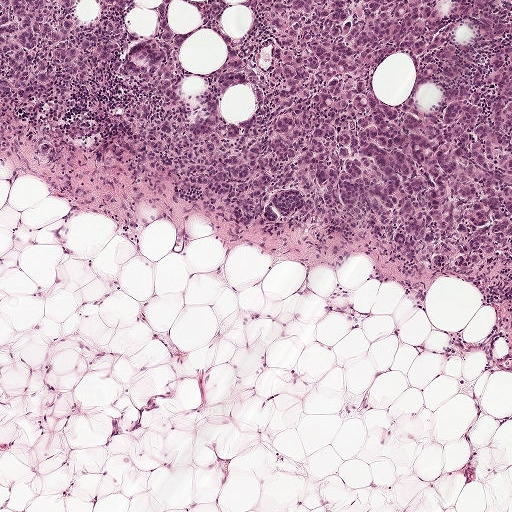
A 1-mm field of an H&E-stained sentinel lymph node from a breast-cancer patient (whole-slide image), shown at about 5×.
Tumour region outline (a closed clockwise path, crop pixels): (0, 0), (83, 0), (84, 23), (99, 16), (94, 0), (134, 0), (126, 28), (149, 38), (152, 7), (163, 0), (511, 0), (511, 270), (464, 274), (410, 262), (353, 226), (243, 230), (52, 142), (26, 156), (0, 147).
The outline encloses nine non-tumour holes totalling about 5% of the region's area.
About 40% of this field is tumour.